H&E-stained section of a sentinel lymph node (breast cancer), from a whole-slide image, viewed at about 20×: the field is about 0.25 mm across.
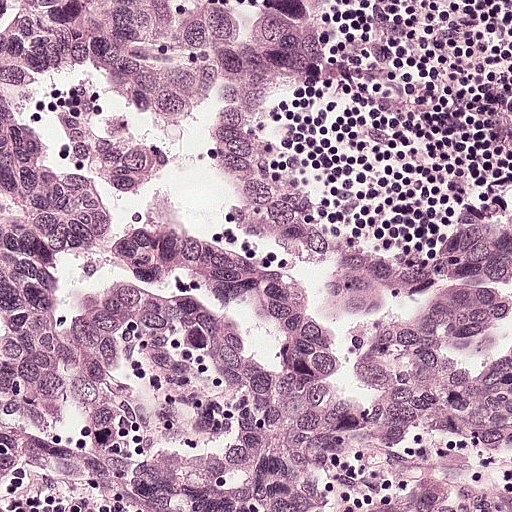
This field holds annotated metastatic tumour.
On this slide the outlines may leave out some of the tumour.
Outlines of two tumour regions, largest first (closed clockwise paths, crop pixels): region 1: (0, 0), (356, 0), (334, 32), (323, 82), (280, 122), (296, 161), (321, 172), (346, 206), (344, 263), (328, 276), (282, 266), (262, 245), (230, 179), (202, 163), (180, 134), (121, 100), (62, 70), (44, 86), (2, 84); region 2: (508, 238), (511, 473), (434, 447), (353, 404), (348, 379), (348, 356), (368, 326), (444, 270), (455, 254).
About 30% of the image area is annotated as tumour.